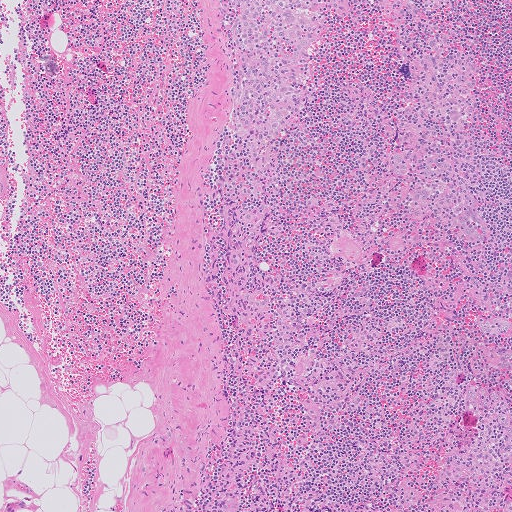
This is a crop of a whole-slide image: an H&E-stained breast-cancer sentinel lymph node section at roughly 5× magnification (the crop spans about 1.0 mm).